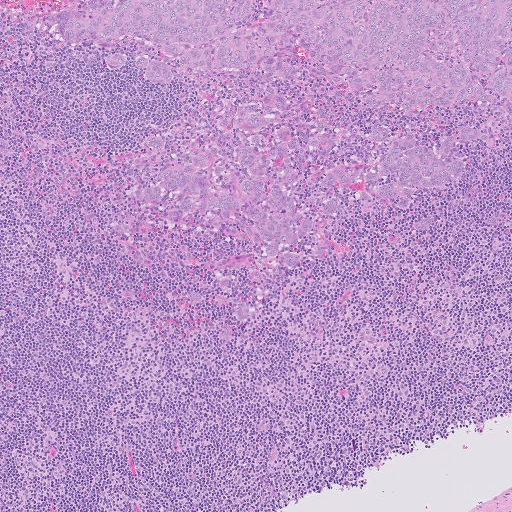
H&E-stained section of a sentinel lymph node (breast cancer), from a whole-slide image, viewed at about 5×: the field is about 1.0 mm across.
Three metastatic tumour regions, each outlined as a closed clockwise path in crop pixels (x, y), largest first: region 1: (511, 0), (511, 152), (477, 151), (461, 180), (404, 209), (349, 200), (334, 214), (330, 257), (275, 276), (261, 255), (137, 201), (164, 159), (145, 141), (162, 140), (175, 168), (183, 164), (219, 125), (230, 78), (165, 89), (113, 77), (102, 46), (69, 46), (43, 25), (66, 1); region 2: (430, 217), (432, 219), (432, 224), (428, 229), (424, 231), (418, 231), (413, 228), (414, 222); region 3: (241, 302), (244, 304), (246, 314), (245, 319), (240, 319), (235, 317), (232, 313), (232, 308), (236, 305).
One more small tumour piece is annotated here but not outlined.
About 30% of the image area is annotated as tumour.